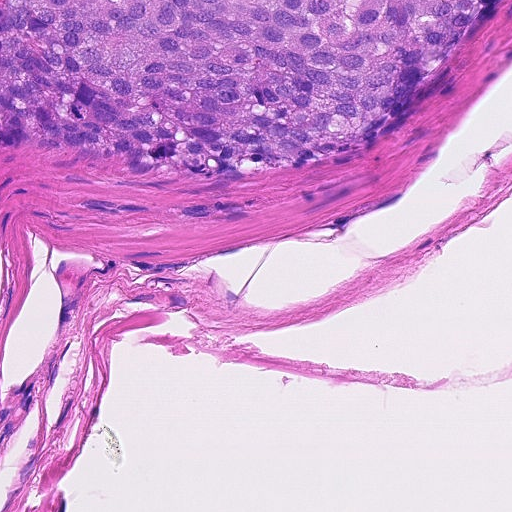
A 0.23-mm field of an H&E-stained sentinel lymph node from a breast-cancer patient (whole-slide image), shown at about 20×.
This field holds annotated metastatic tumour.
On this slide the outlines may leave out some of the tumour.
Metastatic tumour outline, simplified to 6 points and listed clockwise in crop pixels (x, y): (0, 0), (489, 0), (420, 97), (336, 157), (147, 168), (0, 143).
About 25% of the image area is annotated as tumour.